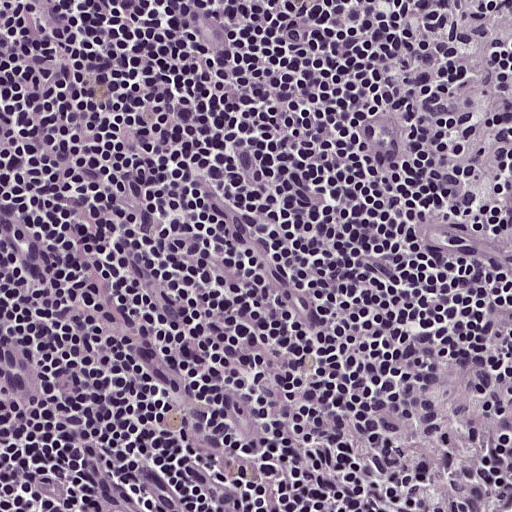
Lymph node section stained with H&E, from a whole-slide image of a breast-cancer sentinel node. Magnification about 20×, about 0.25 mm across the frame.